This is a crop of a whole-slide image: an H&E-stained breast-cancer sentinel lymph node section at roughly 10× magnification (the crop spans about 0.5 mm).
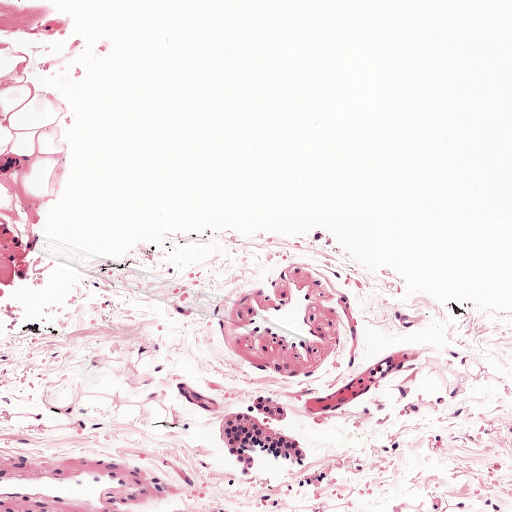
Question: Trace the edge of each tumour region in this crop, as (x, y) pixel points.
Answer: Tumour region outline (a closed clockwise path, crop pixels): (264, 394), (283, 402), (287, 411), (285, 420), (277, 427), (296, 438), (309, 453), (308, 463), (298, 467), (276, 461), (268, 455), (258, 456), (253, 476), (242, 476), (233, 458), (218, 444), (218, 424), (222, 416), (244, 411), (253, 396).
The annotated tumour makes up under 5% of the crop.